Lymph node section stained with H&E, from a whole-slide image of a breast-cancer sentinel node. Magnification about 2.5×, about 2.0 mm across the frame.
Question: 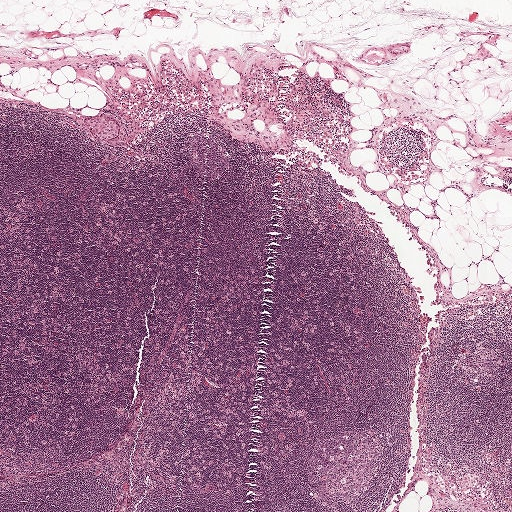
Roughly what share of this field is metastatic tumour?

Choices:
 (A) none: no tumour is outlined
 (B) about 5% or less
 (C) about 50% or more
 (D) about 10% to 20%
 (E) about 25% to 45%

Answer: (B) about 5% or less
One metastatic tumour region; its boundary, reduced to 14 corners and listed clockwise: (103, 113), (117, 124), (120, 129), (118, 142), (125, 143), (124, 148), (114, 148), (110, 146), (108, 140), (99, 142), (91, 137), (81, 121), (83, 117), (91, 117).
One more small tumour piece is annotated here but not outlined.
Under 5% of the field is tumour.